Question: 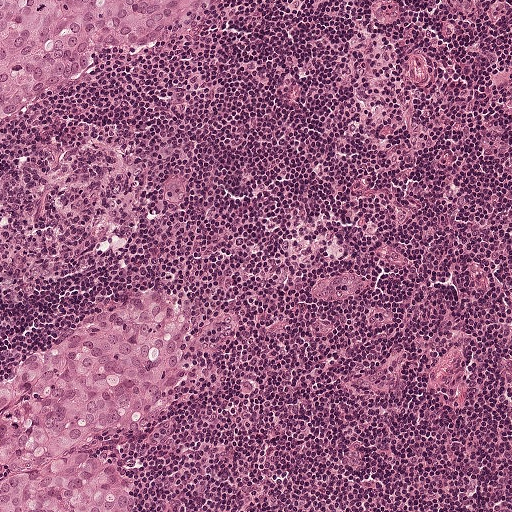
A 0.5-mm field of an H&E-stained sentinel lymph node from a breast-cancer patient (whole-slide image), shown at about 10×.
Estimate the proportion of this field that is metastatic tumour.

Choices:
 (A) none: no tumour is outlined
 (B) about 25% to 45%
 (C) about 50% or more
 (D) about 10% to 20%
 (E) about 5% or less

Answer: (D) about 10% to 20%
About 15% of the field is tumour.
Two metastatic tumour regions, each outlined as a closed clockwise path in crop pixels (x, y), largest first: region 1: (154, 279), (174, 293), (184, 314), (177, 364), (147, 414), (115, 434), (94, 437), (122, 471), (123, 510), (0, 511), (0, 479), (8, 475), (9, 462), (0, 456), (0, 371), (88, 303); region 2: (0, 0), (207, 0), (165, 41), (0, 106).